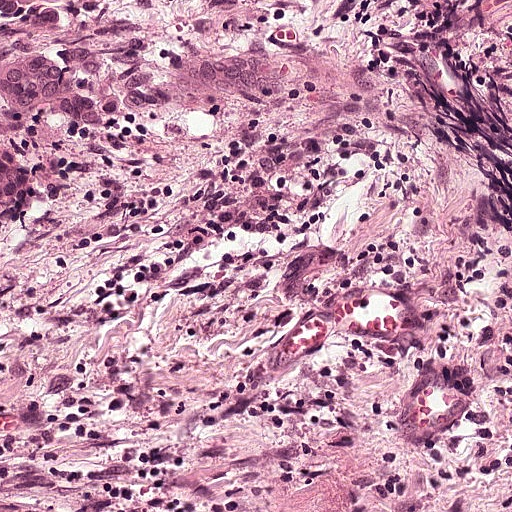
H&E-stained section of a sentinel lymph node (breast cancer), from a whole-slide image, viewed at about 20×: the field is about 0.25 mm across.
The outlined metastatic tumour's edge, as a closed clockwise path of 7 points: (0, 0), (253, 0), (212, 54), (200, 94), (210, 122), (189, 149), (0, 260).
Tumour covers about 15% of the frame.